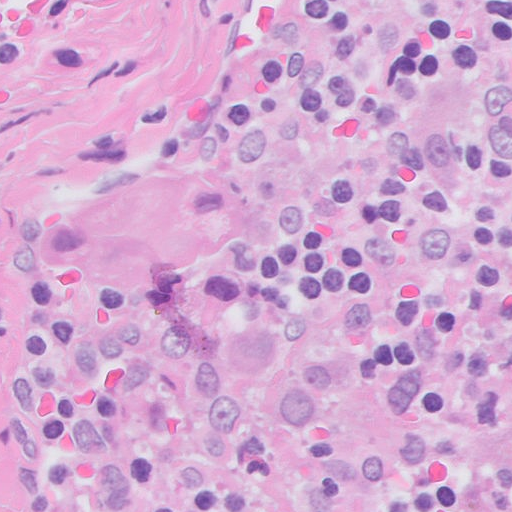
Lymph node section stained with H&E, from a whole-slide image of a breast-cancer sentinel node. Magnification about 40×, about 0.13 mm across the frame.
Metastatic tumour outline, simplified to 8 points and listed clockwise in crop pixels (x, y): (165, 152), (222, 159), (291, 201), (243, 273), (153, 311), (36, 278), (12, 233), (58, 175).
The annotated tumour makes up about 10% of the crop.